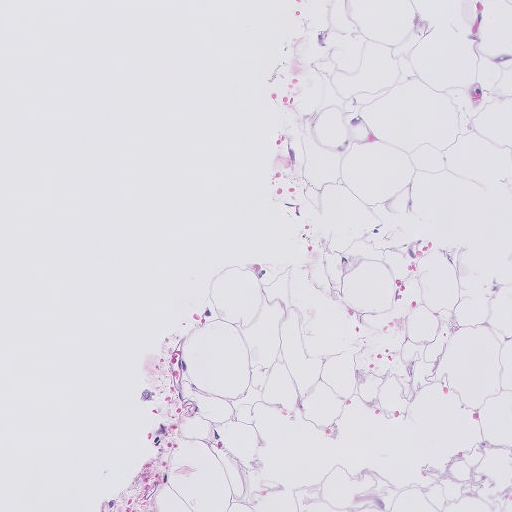
Lymph node section stained with H&E, from a whole-slide image of a breast-cancer sentinel node. Magnification about 10×, about 0.51 mm across the frame.
Tumour region outline (a closed clockwise path, crop pixels): (163, 387), (163, 408), (134, 406), (136, 388).
Under 5% of the image area is annotated as tumour.